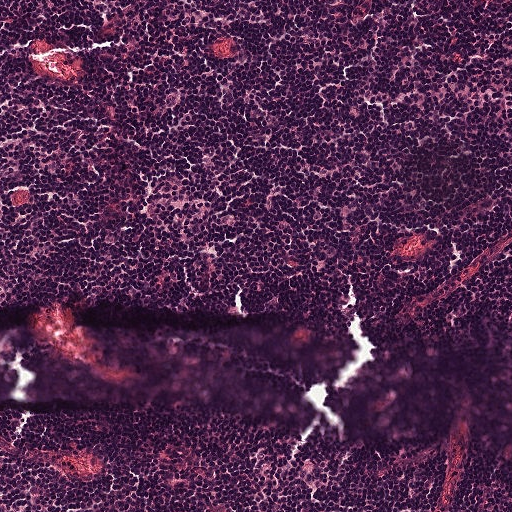
H&E-stained section of a sentinel lymph node (breast cancer), from a whole-slide image, viewed at about 10×: the field is about 0.5 mm across.